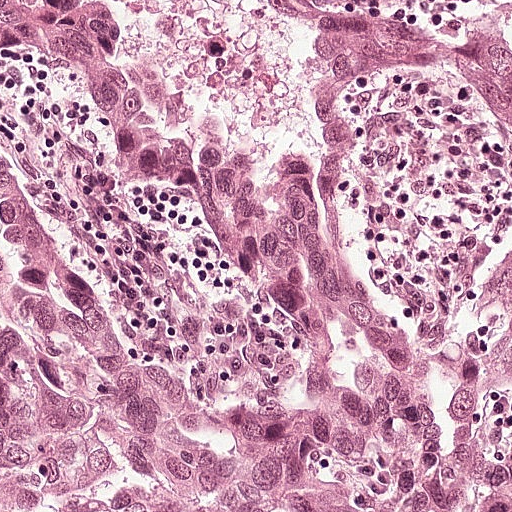
A 0.25-mm field of an H&E-stained sentinel lymph node from a breast-cancer patient (whole-slide image), shown at about 20×.
Question: Is there metastatic carcinoma in this field?
Answer: Yes.
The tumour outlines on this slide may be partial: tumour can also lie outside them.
Tumour region outline (a closed clockwise path, crop pixels): (0, 0), (74, 0), (136, 32), (176, 112), (279, 112), (312, 142), (330, 230), (360, 282), (444, 362), (455, 362), (466, 282), (510, 238), (511, 511), (0, 511), (0, 89), (62, 223), (136, 330), (228, 396), (268, 396), (279, 370), (228, 274), (194, 256), (58, 106), (0, 72).
The annotated tumour makes up about 60% of the crop.